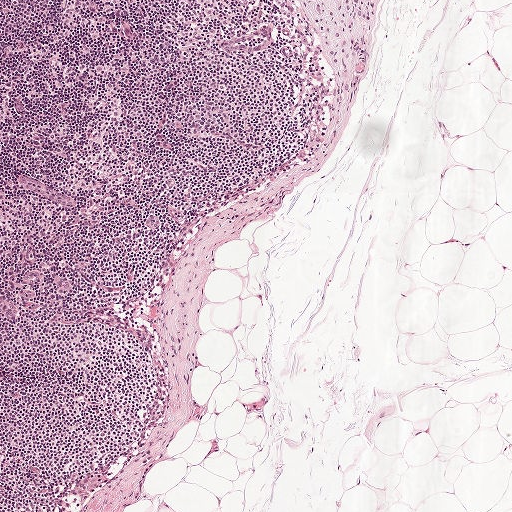
This is a crop of a whole-slide image: an H&E-stained breast-cancer sentinel lymph node section at roughly 5× magnification (the crop spans about 1 mm).
Tumour region outline (a closed clockwise path, crop pixels): (305, 0), (374, 0), (373, 14), (367, 24), (352, 24), (351, 34), (354, 41), (354, 50), (346, 93), (342, 97), (326, 61), (322, 60), (314, 63), (310, 61), (310, 50), (323, 43), (323, 35), (322, 25).
Tumour covers under 5% of the frame.